Question: 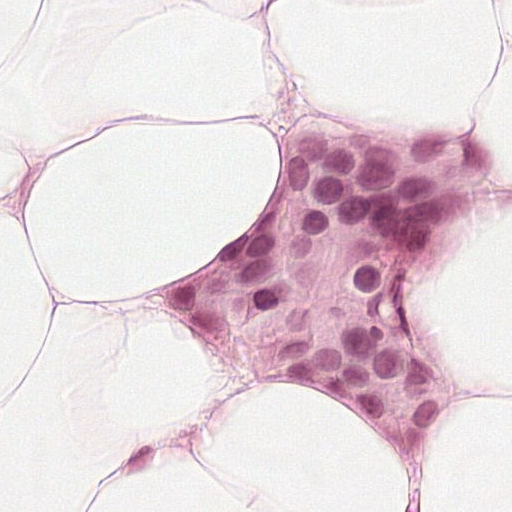
Which magnification is this H&E lymph node field most likely shown at?

Choices:
 (A) about 2.5×
 (B) about 10×
 (C) about 40×
 (D) about 20×
 (E) about 5×

Answer: (C) about 40×
A 0.12-mm field of an H&E-stained sentinel lymph node from a breast-cancer patient (whole-slide image), shown at about 40×.
Metastatic tumour is annotated in this field.
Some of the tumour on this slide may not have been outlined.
Boundaries of two metastatic tumour regions, simplified and listed clockwise, largest first: region 1: (286, 119), (435, 129), (486, 150), (487, 178), (429, 313), (441, 392), (411, 489), (384, 441), (300, 392), (249, 386), (151, 290), (253, 231), (282, 164); region 2: (466, 0), (511, 0), (511, 13), (494, 12).
About 25% of the image area is annotated as tumour.